Question: 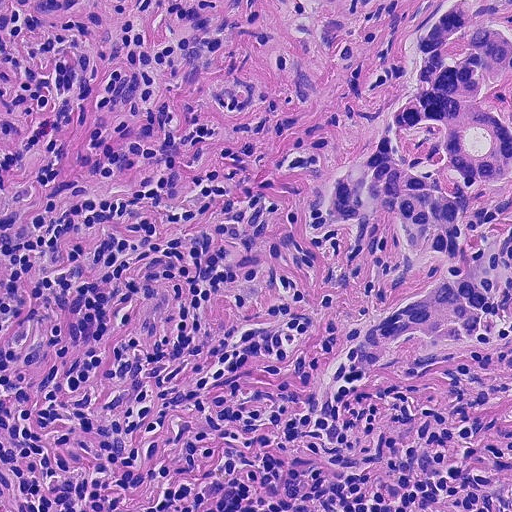
A 0.23-mm field of an H&E-stained sentinel lymph node from a breast-cancer patient (whole-slide image), shown at about 20×.
What fraction of the image area is metastatic tumour?

Choices:
 (A) about 5% or less
 (B) about 50% or more
 (C) about 10% to 20%
 (D) about 25% to 45%
 (E) none: no tumour is outlined

Answer: (C) about 10% to 20%
Metastatic tumour outline, simplified to 13 points and listed clockwise in crop pixels (x, y): (416, 0), (511, 0), (511, 325), (423, 340), (330, 385), (338, 350), (398, 288), (436, 272), (367, 262), (337, 236), (322, 206), (324, 172), (384, 90).
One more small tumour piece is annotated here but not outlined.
About 20% of the field is tumour.